Image:
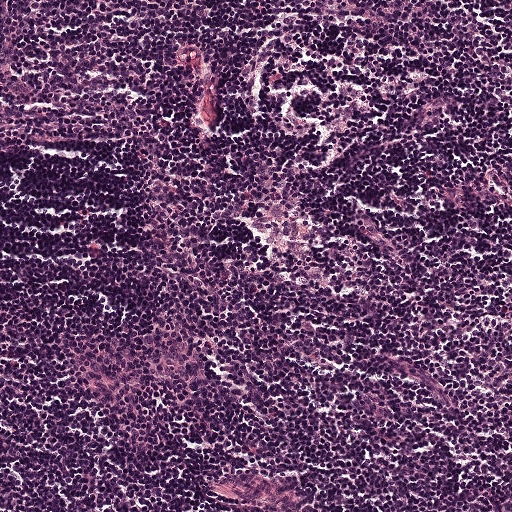
Lymph node section stained with H&E, from a whole-slide image of a breast-cancer sentinel node. Magnification about 10×, about 0.5 mm across the frame.
Question:
Is there metastatic carcinoma in this field?
Answer:
No, this field holds no outlined metastasis.